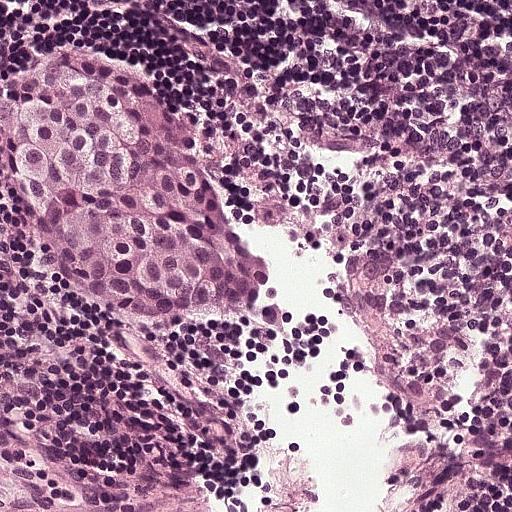
Lymph node section stained with H&E, from a whole-slide image of a breast-cancer sentinel node. Magnification about 20×, about 0.25 mm across the frame.
Metastatic tumour outline, simplified to 12 points and listed clockwise in crop pixels (x, y): (93, 42), (178, 112), (243, 234), (285, 279), (278, 320), (245, 332), (150, 332), (50, 277), (28, 230), (25, 182), (0, 140), (0, 92).
Tumour covers about 20% of the frame.